Image:
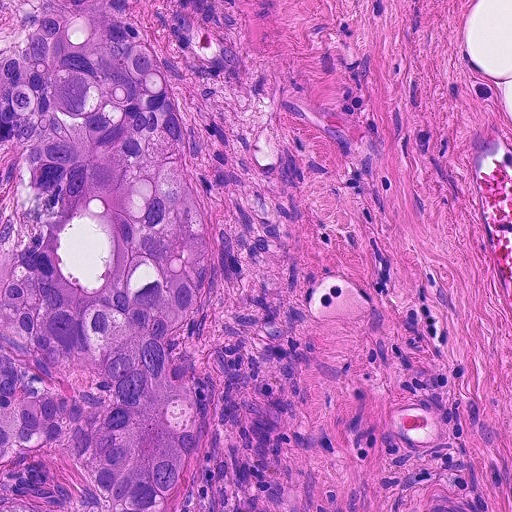
H&E-stained section of a sentinel lymph node (breast cancer), from a whole-slide image, viewed at about 20×: the field is about 0.23 mm across.
Question:
Show where the tumour is in this image.
Answer:
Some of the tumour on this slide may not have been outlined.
Metastatic tumour outline, simplified to 8 points and listed clockwise in crop pixels (x, y): (0, 0), (122, 0), (174, 115), (215, 298), (196, 352), (206, 445), (190, 504), (0, 511).
The annotated tumour makes up about 35% of the crop.